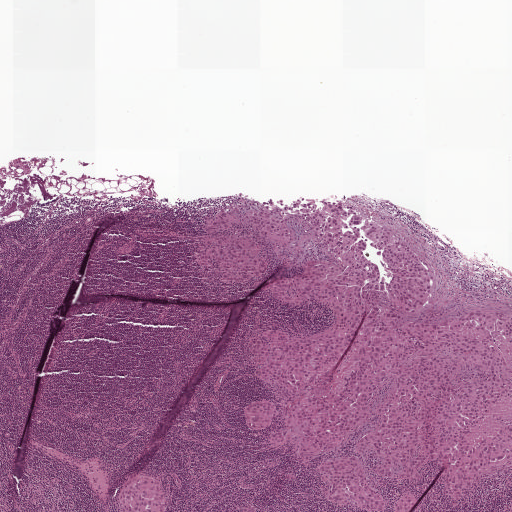
H&E-stained section of a sentinel lymph node (breast cancer), from a whole-slide image, viewed at about 2.5×: the field is about 2.0 mm across.
Boundaries of four metastatic tumour regions, simplified and listed clockwise, largest first: region 1: (239, 192), (333, 198), (413, 250), (434, 307), (511, 311), (511, 463), (452, 509), (435, 462), (414, 483), (381, 489), (383, 511), (330, 506), (317, 466), (357, 449), (387, 384), (359, 430), (308, 462), (264, 439), (276, 417), (248, 430), (246, 406), (282, 405), (252, 376), (250, 339), (317, 331), (331, 314), (261, 292), (304, 268), (282, 269), (275, 245), (253, 232), (271, 267), (224, 288), (208, 281), (196, 268), (198, 226); region 2: (143, 474), (156, 479), (165, 498), (166, 511), (118, 511), (120, 491), (125, 482), (134, 476); region 3: (405, 492), (413, 496), (417, 501), (412, 511), (393, 511), (397, 498); region 4: (251, 505), (257, 511), (241, 511), (242, 509).
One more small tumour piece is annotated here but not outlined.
Tumour covers about 25% of the frame.